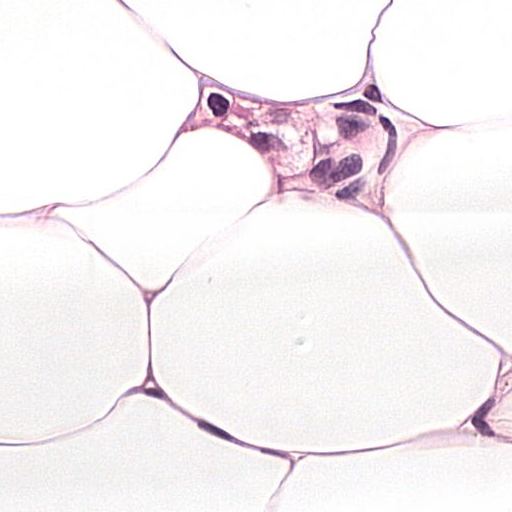
Lymph node section stained with H&E, from a whole-slide image of a breast-cancer sentinel node. Magnification about 40×, about 0.12 mm across the frame.
The outlined metastatic tumour's edge, as a closed clockwise path of 9 points: (172, 68), (374, 74), (421, 97), (409, 155), (369, 204), (322, 195), (232, 153), (209, 132), (201, 105).
About 10% of this field is tumour.